Image:
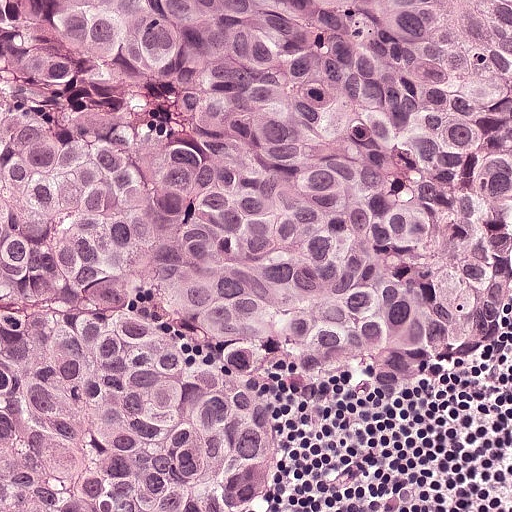
A 0.25-mm field of an H&E-stained sentinel lymph node from a breast-cancer patient (whole-slide image), shown at about 20×.
Question:
Where is the metastatic tumour in this field?
Answer:
Tumour region outline (a closed clockwise path, crop pixels): (0, 0), (511, 0), (511, 350), (470, 382), (367, 397), (336, 416), (322, 440), (322, 477), (299, 508), (0, 511).
About 90% of the image area is annotated as tumour.